Question: 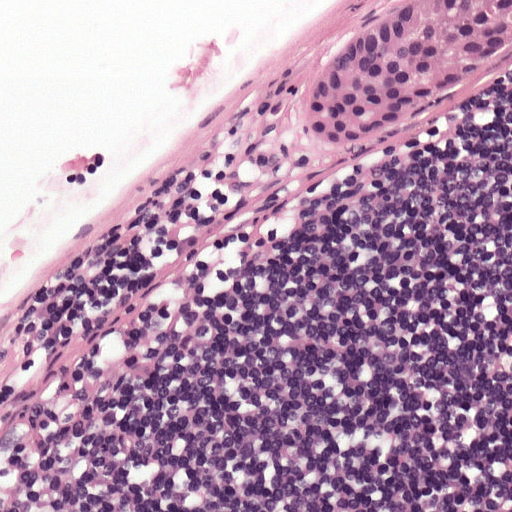
A 0.25-mm field of an H&E-stained sentinel lymph node from a breast-cancer patient (whole-slide image), shown at about 20×.
Roughly what share of this field is metastatic tumour?

Choices:
 (A) about 5% or less
 (B) none: no tumour is outlined
 (C) about 25% to 45%
 (D) about 10% to 20%
 (E) about 50% or more

Answer: (A) about 5% or less
About 5% of the field is tumour.
The outlined metastatic tumour's edge, as a closed clockwise path of 8 points: (391, 0), (511, 0), (511, 42), (449, 94), (358, 148), (309, 138), (298, 108), (362, 20).